Image:
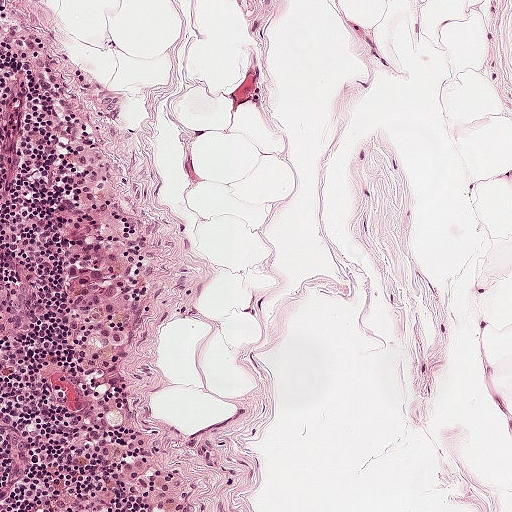
A 0.5-mm field of an H&E-stained sentinel lymph node from a breast-cancer patient (whole-slide image), shown at about 10×.
Question:
Show where the tumour is in this image.
Answer:
The outlined metastatic tumour's edge, as a closed clockwise path of 12 points: (96, 258), (115, 266), (136, 301), (135, 326), (126, 346), (121, 349), (98, 348), (84, 342), (68, 324), (74, 303), (68, 280), (70, 259).
Tumour covers under 5% of the frame.